H&E-stained section of a sentinel lymph node (breast cancer), from a whole-slide image, viewed at about 2.5×: the field is about 2.0 mm across.
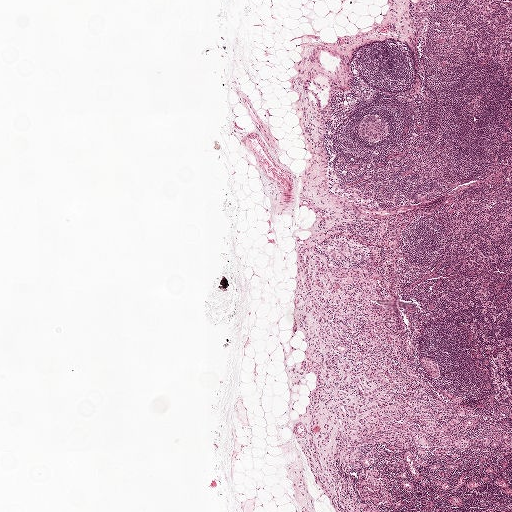
Outlines of four tumour regions, largest first (closed clockwise paths, crop pixels): region 1: (301, 260), (371, 272), (374, 310), (396, 316), (393, 333), (403, 342), (422, 329), (405, 352), (428, 395), (451, 404), (444, 390), (472, 410), (445, 432), (467, 451), (425, 457), (384, 441), (363, 452), (389, 496), (367, 500), (376, 511), (338, 511), (310, 464), (318, 377), (294, 314); region 2: (397, 240), (400, 244), (399, 254), (396, 259), (394, 269), (390, 270), (384, 270), (383, 261), (390, 253), (390, 243); region 3: (425, 356), (429, 357), (438, 365), (439, 376), (437, 378), (434, 378), (429, 375), (422, 368), (421, 361), (422, 357); region 4: (382, 221), (388, 223), (387, 244), (386, 246), (378, 246), (375, 241), (376, 236).
About 10% of the image area is annotated as tumour.